Question: 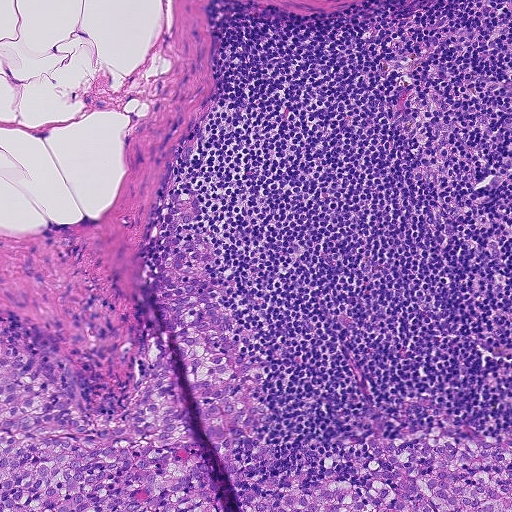
H&E-stained section of a sentinel lymph node (breast cancer), from a whole-slide image, viewed at about 10×: the field is about 0.46 mm across.
About how much of this crop is taken up by metastatic carcinoma?

Choices:
 (A) about 5% or less
 (B) about 25% to 45%
 (C) none: no tumour is outlined
 (D) about 50% or more
 (E) about 10% to 20%

Answer: (E) about 10% to 20%
About 20% of the field is tumour.
Tumour region outline (a closed clockwise path, crop pixels): (185, 187), (200, 218), (184, 227), (215, 247), (210, 278), (264, 377), (271, 420), (240, 445), (238, 498), (365, 485), (380, 465), (374, 434), (432, 426), (506, 442), (511, 511), (0, 511), (0, 360), (44, 358), (79, 420), (112, 419), (160, 347), (168, 202).